Question: 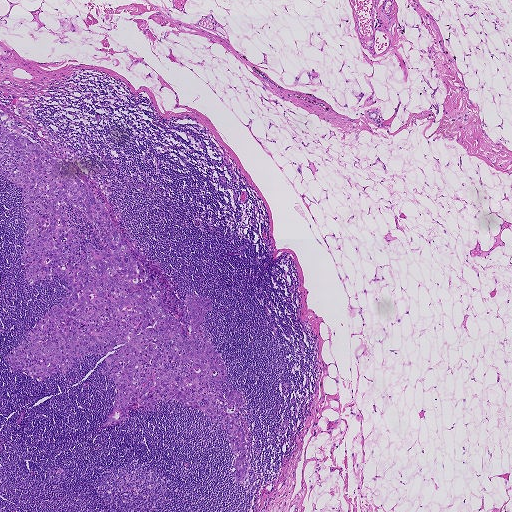
H&E-stained section of a sentinel lymph node (breast cancer), from a whole-slide image, viewed at about 2.5×: the field is about 1.9 mm across.
About how much of this crop is taken up by metastatic carcinoma?

Choices:
 (A) about 50% or more
 (B) about 10% to 20%
 (C) about 5% or less
 (D) about 25% to 45%
 (E) none: no tumour is outlined

Answer: (B) about 10% to 20%
About 15% of the field is tumour.
Tumour region outline (a closed clockwise path, crop pixels): (0, 126), (95, 191), (183, 303), (210, 298), (204, 327), (227, 377), (217, 389), (245, 396), (242, 482), (223, 427), (176, 400), (97, 429), (116, 389), (98, 352), (42, 383), (13, 373), (2, 358), (68, 287), (56, 275), (22, 281), (28, 212), (4, 177).